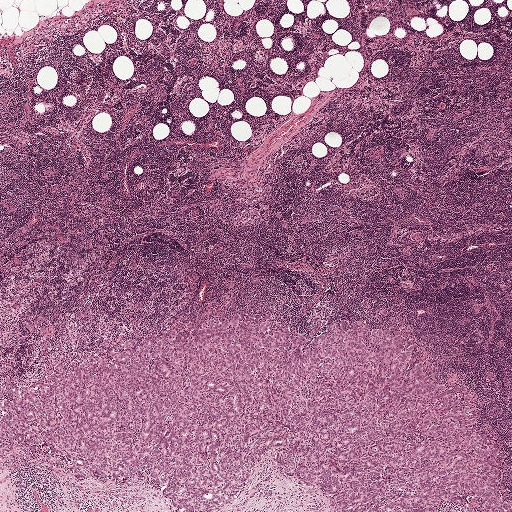
H&E-stained section of a sentinel lymph node (breast cancer), from a whole-slide image, viewed at about 2.5×: the field is about 2.0 mm across.
One metastatic tumour region; its boundary, reduced to 21 corners and listed clockwise: (232, 317), (290, 336), (338, 322), (392, 332), (414, 342), (414, 364), (462, 389), (460, 402), (493, 432), (511, 511), (332, 511), (283, 480), (269, 452), (225, 511), (173, 511), (136, 478), (80, 486), (44, 459), (0, 461), (6, 395), (78, 358).
The annotated tumour makes up about 30% of the crop.